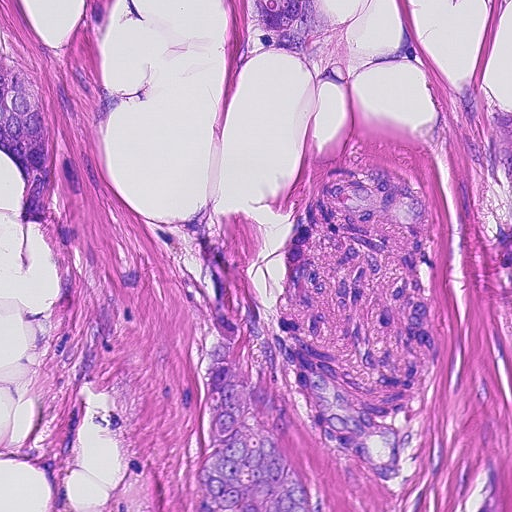
This is a crop of a whole-slide image: an H&E-stained breast-cancer sentinel lymph node section at roughly 20× magnification (the crop spans about 0.23 mm).
Outlines of three tumour regions, largest first (closed clockwise paths, crop pixels): region 1: (318, 0), (342, 24), (312, 66), (302, 196), (377, 165), (422, 190), (442, 370), (419, 478), (435, 511), (198, 511), (212, 450), (192, 347), (202, 288), (300, 336), (364, 386), (412, 382), (422, 354), (399, 226), (295, 204), (302, 56), (236, 60), (236, 9); region 2: (0, 0), (107, 0), (101, 79), (120, 96), (144, 89), (110, 128), (102, 159), (43, 234), (18, 225), (21, 174), (3, 152); region 3: (491, 462), (495, 511), (461, 511), (470, 492).
The annotated tumour makes up about 30% of the crop.